Image:
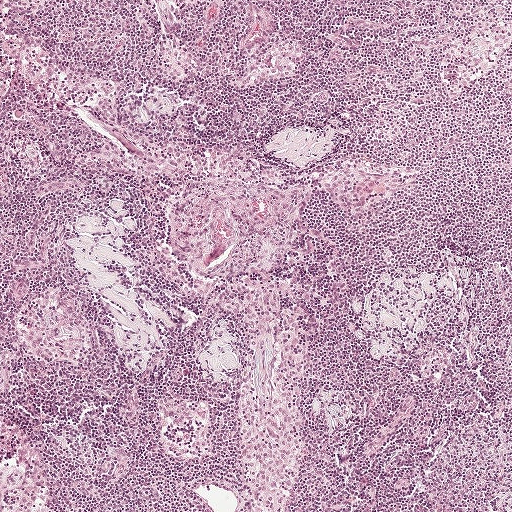
Lymph node section stained with H&E, from a whole-slide image of a breast-cancer sentinel node. Magnification about 5×, about 1 mm across the frame.
Question:
Does this lymph node field contain metastatic tumour?
Answer:
No. No metastatic tumour is outlined in this field.